Question: 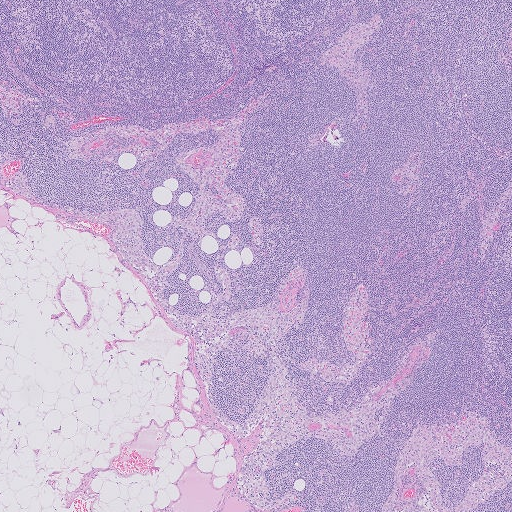
Which magnification is this H&E lymph node field most likely shown at?

Choices:
 (A) about 5×
 (B) about 2.5×
 (C) about 20×
 (D) about 10×
 (E) about 40×

Answer: (B) about 2.5×
A 2.0-mm field of an H&E-stained sentinel lymph node from a breast-cancer patient (whole-slide image), shown at about 2.5×.